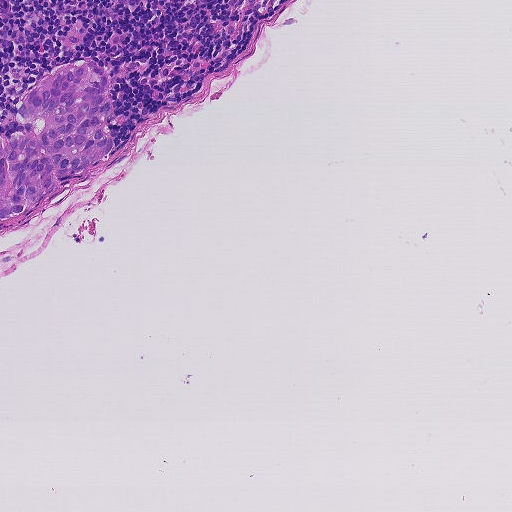
H&E-stained section of a sentinel lymph node (breast cancer), from a whole-slide image, viewed at about 10×: the field is about 0.46 mm across.
Metastatic tumour outline, simplified to 15 points and listed clockwise in crop pixels (x, y): (82, 61), (99, 67), (112, 80), (110, 135), (113, 152), (101, 164), (68, 181), (28, 214), (0, 223), (0, 135), (26, 130), (20, 122), (18, 105), (48, 70), (65, 62).
The annotated tumour makes up about 5% of the crop.